Image:
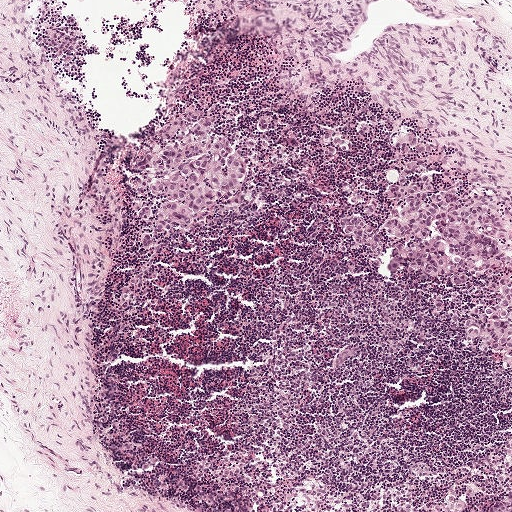
Lymph node section stained with H&E, from a whole-slide image of a breast-cancer sentinel node. Magnification about 5×, about 1 mm across the frame.
Question:
Does this lymph node field contain metastatic tumour?
Answer:
Yes.
The eight largest tumour regions' boundaries, simplified and listed clockwise, largest first: region 1: (416, 133), (437, 147), (435, 187), (460, 181), (462, 196), (491, 196), (511, 232), (500, 249), (511, 248), (511, 268), (466, 286), (440, 275), (419, 281), (424, 266), (394, 254), (405, 243), (384, 225), (399, 220), (402, 200), (389, 189), (417, 156), (398, 152), (392, 136); region 2: (191, 109), (200, 114), (211, 132), (225, 139), (244, 157), (243, 208), (230, 206), (230, 198), (206, 205), (187, 230), (177, 234), (153, 230), (160, 207), (171, 199), (152, 194), (141, 184), (143, 178), (135, 163), (138, 158), (147, 149), (164, 149), (165, 128), (175, 117), (188, 115); region 3: (506, 277), (511, 279), (511, 372), (500, 364), (501, 355), (505, 352), (484, 352), (479, 347), (479, 340), (466, 335), (464, 324), (471, 310), (476, 308), (481, 310), (480, 317), (484, 315), (486, 310), (482, 302), (490, 299), (498, 304), (499, 296), (503, 292), (499, 283); region 4: (350, 216), (359, 216), (372, 226), (376, 233), (381, 235), (381, 244), (377, 250), (370, 252), (364, 246), (356, 246), (353, 243), (353, 239), (343, 235), (338, 222); region 5: (324, 133), (338, 133), (348, 138), (351, 148), (347, 153), (337, 148), (336, 160), (329, 161), (324, 155), (324, 150), (327, 148), (322, 142); region 6: (447, 494), (454, 495), (463, 501), (465, 506), (463, 509), (462, 511), (447, 511), (445, 511), (443, 506), (444, 502), (446, 500), (446, 496); region 7: (141, 234), (147, 234), (151, 236), (151, 245), (147, 250), (144, 250), (141, 247), (139, 238); region 8: (435, 292), (441, 294), (443, 297), (443, 307), (442, 310), (439, 311), (436, 309), (433, 299), (433, 294).
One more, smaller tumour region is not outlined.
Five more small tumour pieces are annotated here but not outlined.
Tumour covers about 10% of the frame.

Image:
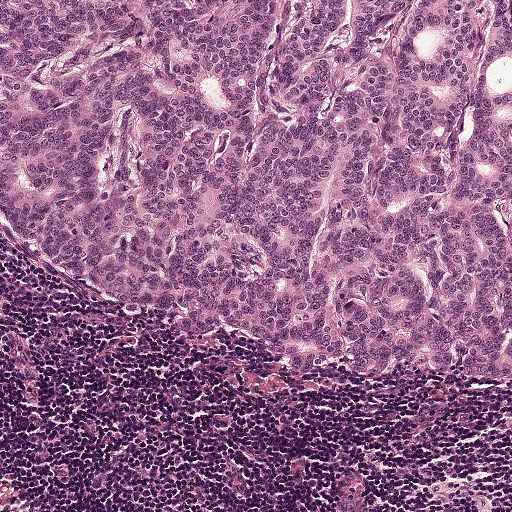
This is a crop of a whole-slide image: an H&E-stained breast-cancer sentinel lymph node section at roughly 10× magnification (the crop spans about 0.5 mm).
Question:
Does this lymph node field contain metastatic tumour?
Answer:
Yes.
One metastatic tumour region; its boundary, reduced to 7 corners and listed clockwise: (0, 0), (511, 0), (511, 390), (314, 382), (88, 285), (33, 243), (2, 200).
The annotated tumour makes up about 65% of the crop.

Image:
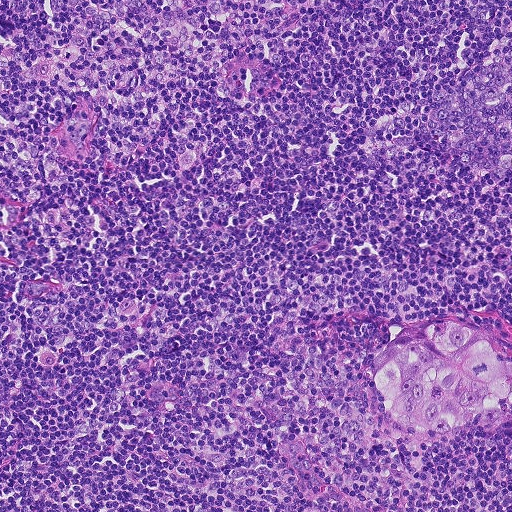
This is a crop of a whole-slide image: an H&E-stained breast-cancer sentinel lymph node section at roughly 10× magnification (the crop spans about 0.46 mm).
Question:
Does this lymph node field contain metastatic tumour?
Answer:
Yes.
The outlined metastatic tumour's edge, as a closed clockwise path of 15 points: (437, 320), (456, 320), (476, 328), (502, 358), (511, 363), (511, 411), (504, 416), (485, 418), (447, 435), (406, 432), (388, 424), (376, 408), (369, 387), (374, 368), (418, 328).
About 5% of the image area is annotated as tumour.

Image:
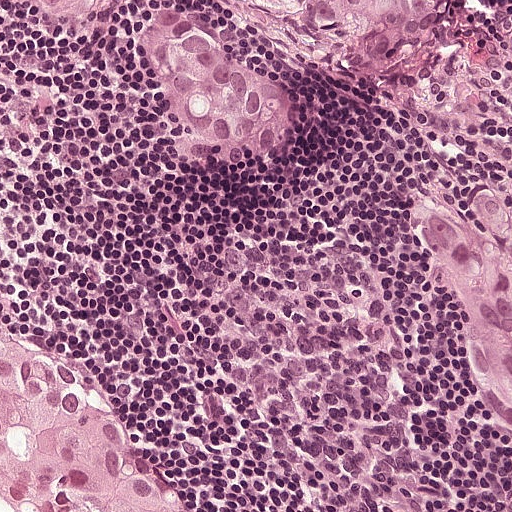
Lymph node section stained with H&E, from a whole-slide image of a breast-cancer sentinel node. Magnification about 20×, about 0.25 mm across the frame.
Question:
Does this lymph node field contain metastatic tumour?
Answer:
Yes.
Five metastatic tumour regions, each outlined as a closed clockwise path in crop pixels (x, y), largest first: region 1: (0, 298), (48, 326), (98, 372), (138, 448), (186, 487), (193, 496), (193, 511), (72, 511), (2, 501); region 2: (470, 164), (500, 168), (511, 198), (511, 424), (476, 407), (452, 307), (430, 282), (404, 229), (400, 186), (416, 176), (433, 178), (468, 193); region 3: (146, 0), (190, 0), (208, 8), (227, 28), (257, 40), (284, 87), (280, 137), (262, 148), (222, 156), (177, 144), (154, 98), (152, 71), (132, 48), (134, 7); region 4: (217, 0), (440, 0), (446, 28), (434, 46), (404, 65), (362, 68), (336, 61), (272, 24), (246, 17); region 5: (0, 0), (100, 0), (97, 6), (94, 6), (94, 8), (86, 11), (82, 17), (77, 18), (72, 23), (22, 23), (4, 22), (0, 20).
Tumour covers about 25% of the frame.